H&E-stained section of a sentinel lymph node (breast cancer), from a whole-slide image, viewed at about 2.5×: the field is about 2.0 mm across.
Image:
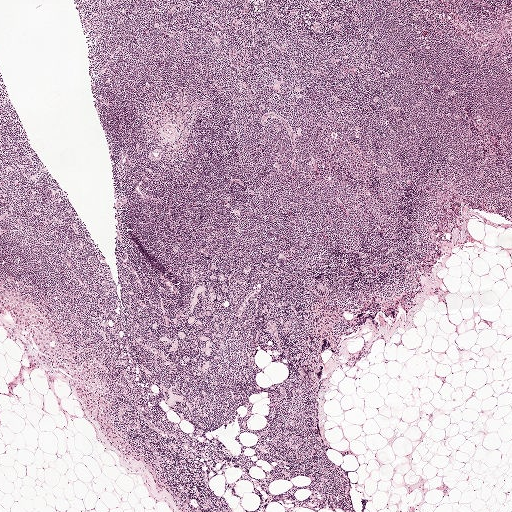
Question:
Does this lymph node field contain metastatic tumour?
Answer:
No. No metastatic tumour is outlined in this field.